H&E-stained section of a sentinel lymph node (breast cancer), from a whole-slide image, viewed at about 5×: the field is about 1 mm across.
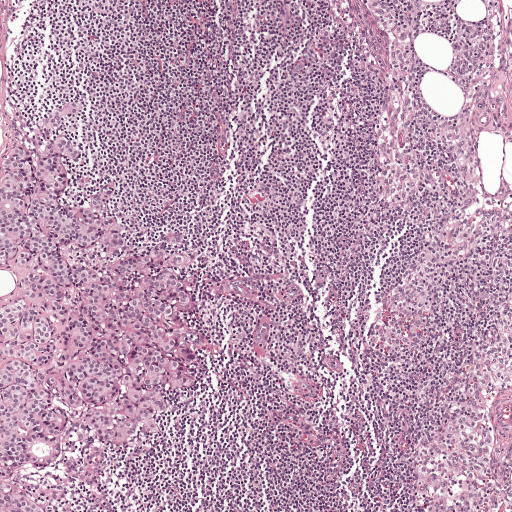
Question: Describe where the metastatic carcinoma lies in this crop.
Answer: Two metastatic tumour regions, each outlined as a closed clockwise path in crop pixels (x, y), largest first: region 1: (70, 134), (84, 147), (71, 202), (116, 182), (138, 245), (182, 227), (181, 316), (204, 326), (204, 382), (170, 404), (168, 431), (106, 447), (81, 423), (48, 471), (26, 464), (49, 511), (0, 511), (0, 305), (19, 274), (0, 270), (0, 162); region 2: (76, 98), (85, 107), (65, 125), (44, 136), (36, 121), (62, 104).
The annotated tumour makes up about 20% of the crop.